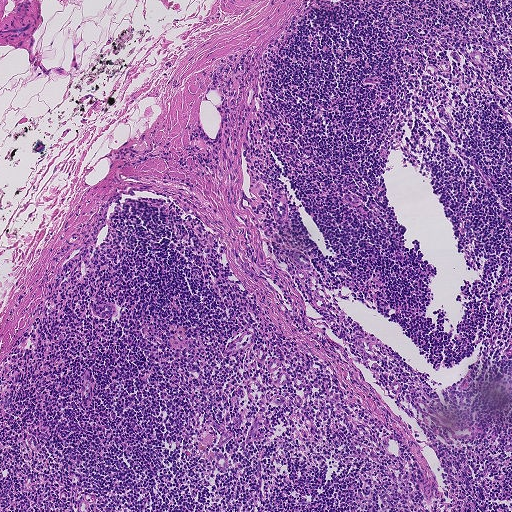
H&E-stained section of a sentinel lymph node (breast cancer), from a whole-slide image, viewed at about 5×: the field is about 0.93 mm across.